Image:
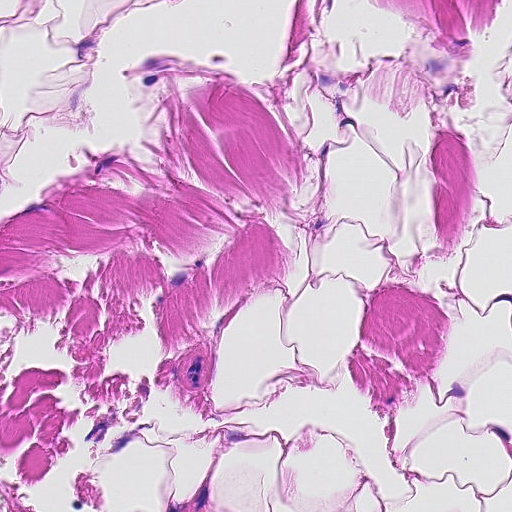
Lymph node section stained with H&E, from a whole-slide image of a breast-cancer sentinel node. Magnification about 20×, about 0.23 mm across the frame.
Question:
Is any metastatic breast cancer visible in this crop?
Answer:
No: no metastatic tumour is outlined anywhere in this field.